Question: 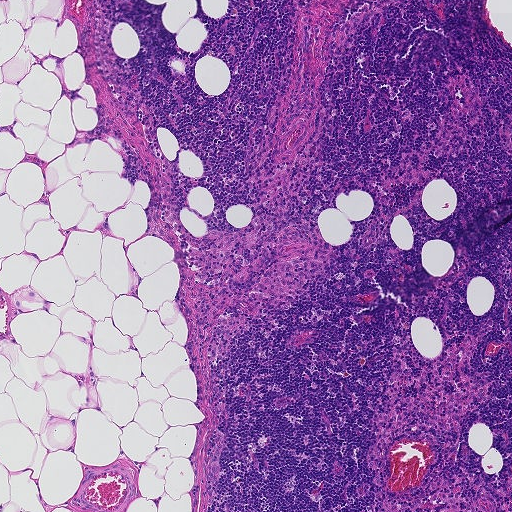
A 0.93-mm field of an H&E-stained sentinel lymph node from a breast-cancer patient (whole-slide image), shown at about 5×.
Estimate the proportion of this field that is metastatic tumour.

Choices:
 (A) none: no tumour is outlined
 (B) about 5% or less
 (C) about 10% to 20%
 (D) about 25% to 45%
 (E) about 50% or more

Answer: (A) none: no tumour is outlined
No metastatic tumour is outlined in this field.